Question: 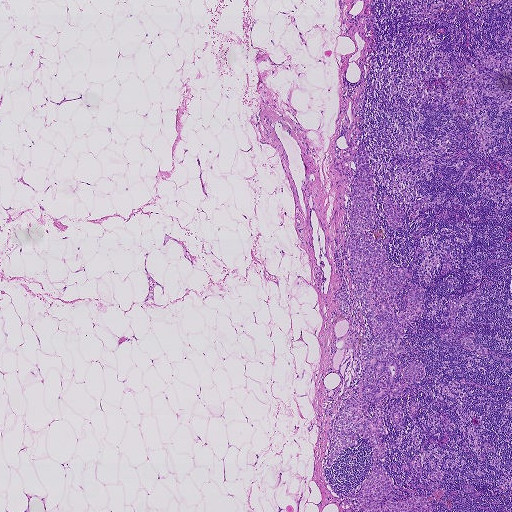
Which magnification is this H&E lymph node field most likely shown at?

Choices:
 (A) about 10×
 (B) about 40×
 (C) about 20×
 (D) about 2.5×
 (E) about 5×

Answer: (D) about 2.5×
Lymph node section stained with H&E, from a whole-slide image of a breast-cancer sentinel node. Magnification about 2.5×, about 1.9 mm across the frame.
One annotated tumour region covers about 5% of the frame and lies mostly in its bottom right.
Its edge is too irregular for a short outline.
About 5% of the image area is annotated as tumour.